Question: 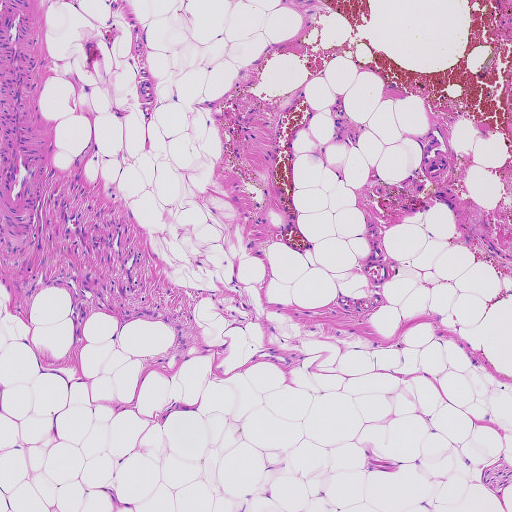
At roughly what magnification is this field shown?

Choices:
 (A) about 10×
 (B) about 2.5×
 (C) about 40×
 (D) about 20×
 (E) about 5×

Answer: (E) about 5×
Lymph node section stained with H&E, from a whole-slide image of a breast-cancer sentinel node. Magnification about 5×, about 0.93 mm across the frame.